Question: 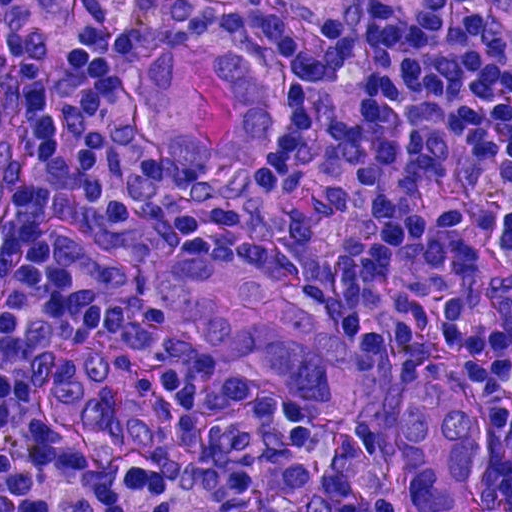
About what magnification does this crop show?

Choices:
 (A) about 10×
 (B) about 40×
 (C) about 2.5×
 (D) about 20×
 (E) about 5×

Answer: (B) about 40×
A 0.12-mm field of an H&E-stained sentinel lymph node from a breast-cancer patient (whole-slide image), shown at about 40×.
Four metastatic tumour regions, each outlined as a closed clockwise path in crop pixels (x, y), largest first: region 1: (187, 249), (219, 255), (248, 267), (360, 349), (378, 374), (373, 404), (347, 419), (319, 417), (162, 314), (149, 285), (157, 255); region 2: (210, 40), (238, 46), (263, 62), (280, 87), (279, 115), (235, 160), (207, 172), (178, 171), (156, 151), (129, 97), (136, 66), (157, 45); region 3: (423, 375), (452, 380), (471, 406), (480, 496), (490, 511), (420, 511), (406, 483), (392, 421), (397, 390); region 4: (478, 0), (511, 0), (511, 39), (491, 20).
Tumour covers about 15% of the frame.